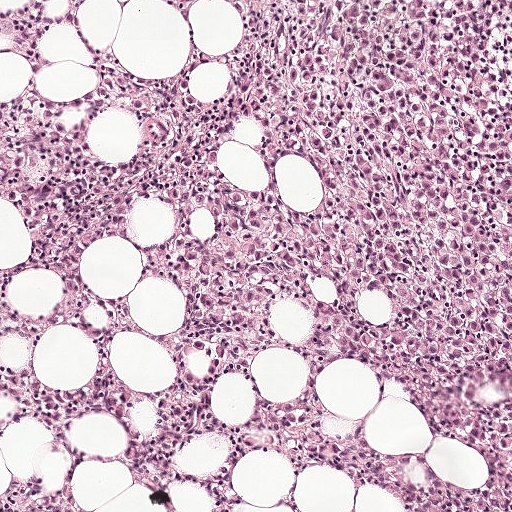
A 0.5-mm field of an H&E-stained sentinel lymph node from a breast-cancer patient (whole-slide image), shown at about 10×.
This field holds annotated metastatic tumour.
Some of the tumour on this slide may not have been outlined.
Tumour region outline (a closed clockwise path, crop pixels): (511, 0), (482, 56), (511, 118), (511, 351), (417, 391), (386, 386), (393, 295), (376, 282), (338, 280), (308, 152), (276, 132), (268, 109), (268, 78), (305, 1).
The annotated tumour makes up about 25% of the crop.